Question: 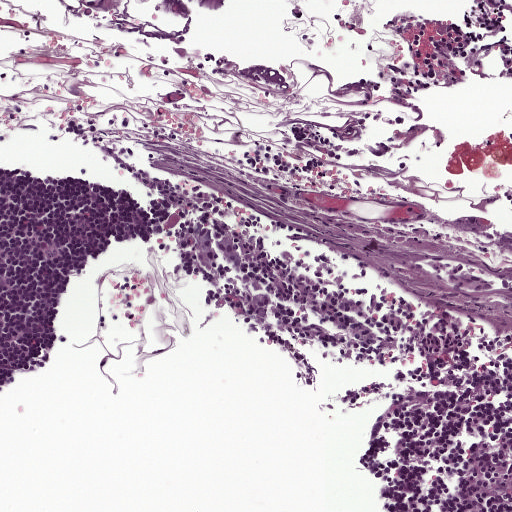
H&E-stained section of a sentinel lymph node (breast cancer), from a whole-slide image, viewed at about 10×: the field is about 0.5 mm across.
What fraction of the image area is metastatic tumour?

Choices:
 (A) about 10% to 20%
 (B) none: no tumour is outlined
 (C) about 25% to 45%
 (D) about 5% or less
 (E) about 50% or more

Answer: (D) about 5% or less
Under 5% of the field is tumour.
Outlines of three tumour regions, largest first (closed clockwise paths, crop pixels): region 1: (209, 226), (219, 236), (230, 238), (238, 256), (236, 266), (222, 264), (222, 272), (207, 273), (195, 256), (195, 231); region 2: (452, 265), (487, 270), (506, 282), (487, 295), (464, 292), (442, 285); region 3: (240, 292), (272, 292), (277, 302), (266, 319), (252, 314), (247, 308).